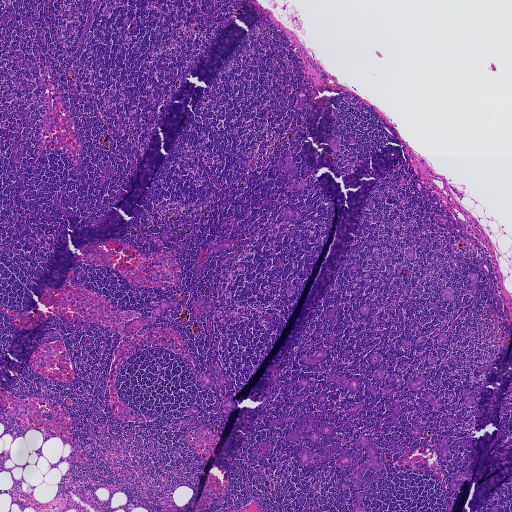
A 1.9-mm field of an H&E-stained sentinel lymph node from a breast-cancer patient (whole-slide image), shown at about 2.5×.
Question: Describe where the metastatic carcinoma lies in this crop.
Answer: The eight largest tumour regions' boundaries, simplified and listed clockwise, largest first: region 1: (366, 435), (376, 439), (373, 443), (380, 455), (382, 465), (382, 467), (377, 469), (370, 467), (364, 472), (360, 486), (358, 488), (355, 487), (352, 481), (352, 476), (360, 466), (369, 460), (367, 450), (357, 445), (356, 443), (359, 438); region 2: (290, 157), (292, 157), (294, 161), (298, 168), (298, 171), (292, 179), (297, 181), (297, 183), (306, 178), (307, 180), (307, 186), (304, 188), (296, 191), (289, 191), (288, 189), (287, 186), (293, 182), (291, 180), (289, 181), (286, 174), (282, 170), (282, 168), (285, 164), (287, 162), (286, 160); region 3: (304, 85), (307, 88), (310, 98), (315, 104), (315, 118), (310, 118), (309, 116), (310, 108), (309, 107), (304, 109), (296, 109), (295, 107), (297, 100), (295, 93), (301, 89); region 4: (328, 374), (334, 374), (336, 379), (342, 377), (347, 379), (355, 377), (360, 379), (360, 382), (357, 392), (347, 390), (345, 388), (340, 388), (334, 383), (329, 380), (327, 377); region 5: (438, 215), (448, 216), (453, 222), (463, 224), (466, 228), (463, 237), (449, 231), (433, 216); region 6: (418, 178), (423, 183), (427, 190), (430, 191), (432, 195), (439, 200), (440, 202), (439, 206), (435, 207), (430, 204), (421, 194), (416, 190), (416, 183), (415, 179); region 7: (466, 472), (471, 478), (469, 482), (464, 483), (462, 488), (457, 490), (453, 490), (450, 483), (453, 477); region 8: (163, 300), (178, 301), (179, 306), (175, 310), (170, 307), (162, 315), (157, 316), (155, 316), (151, 313), (152, 310), (161, 305).
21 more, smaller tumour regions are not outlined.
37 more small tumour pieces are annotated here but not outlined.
Tumour covers about 5% of the frame.